Image:
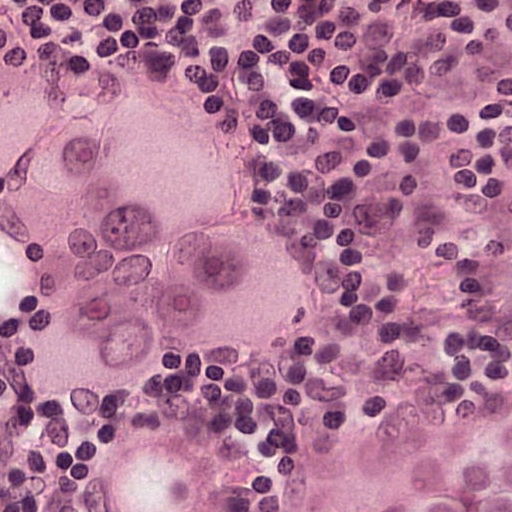
A 0.12-mm field of an H&E-stained sentinel lymph node from a breast-cancer patient (whole-slide image), shown at about 40×.
Question:
Describe where the metastatic carcinoma lies in this crop.
Answer:
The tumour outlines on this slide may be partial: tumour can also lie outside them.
Boundaries of two metastatic tumour regions, simplified and listed clockwise, largest first: region 1: (173, 74), (190, 78), (234, 141), (261, 215), (322, 281), (334, 315), (326, 358), (301, 372), (200, 382), (157, 406), (59, 393), (30, 272), (0, 234), (0, 103), (32, 85), (120, 96); region 2: (453, 379), (494, 384), (511, 379), (511, 511), (228, 511), (241, 496), (410, 392).
About 40% of the image area is annotated as tumour.

Image:
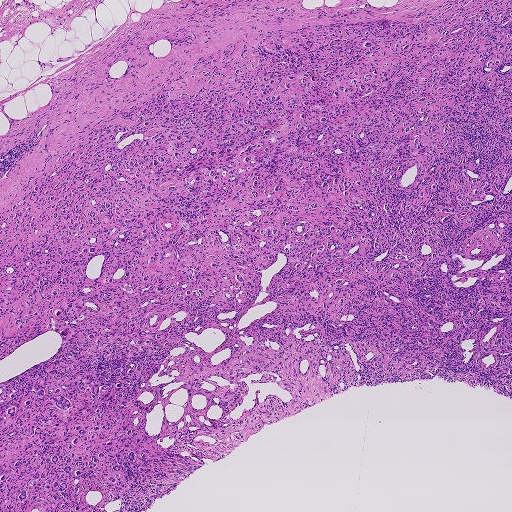
A 1.9-mm field of an H&E-stained sentinel lymph node from a breast-cancer patient (whole-slide image), shown at about 2.5×.
Question:
Describe where the metastatic carcinoma lies in this crop.
Answer:
One metastatic tumour region; its boundary, reduced to 18 corners and listed clockwise: (511, 0), (511, 400), (433, 376), (351, 386), (265, 424), (222, 460), (202, 459), (141, 511), (0, 511), (0, 218), (29, 175), (47, 174), (94, 127), (126, 127), (162, 92), (194, 91), (183, 71), (248, 39).
About 75% of the image area is annotated as tumour.

Image:
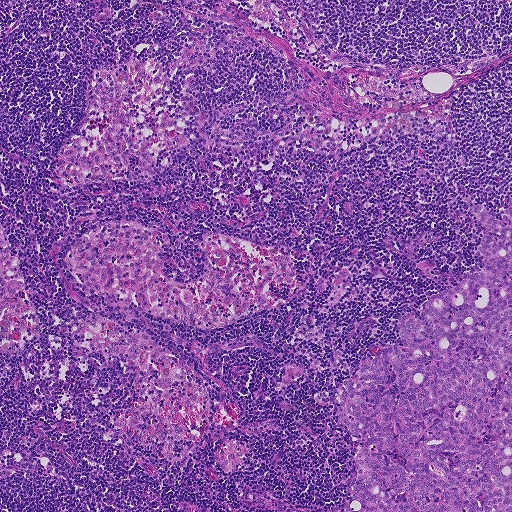
H&E-stained section of a sentinel lymph node (breast cancer), from a whole-slide image, viewed at about 5×: the field is about 0.93 mm across.
Question:
Describe where the metastatic carcinoma lies in this crop.
Answer:
One metastatic tumour region; its boundary, reduced to 17 corners and listed clockwise: (511, 196), (511, 511), (343, 511), (355, 449), (314, 395), (340, 390), (381, 345), (402, 346), (396, 318), (423, 310), (480, 263), (474, 248), (482, 233), (468, 209), (473, 201), (505, 222), (500, 206).
About 15% of the image area is annotated as tumour.

Image:
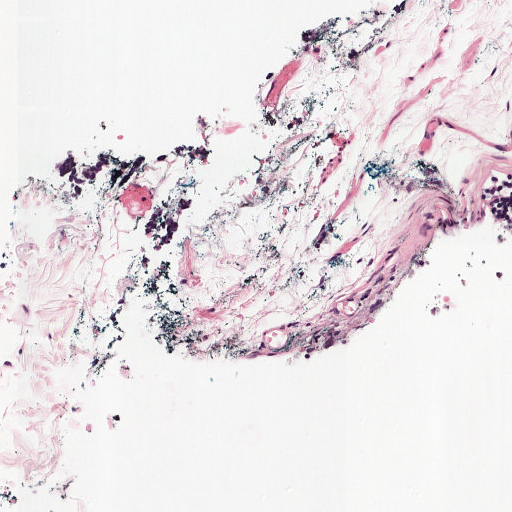
Lymph node section stained with H&E, from a whole-slide image of a breast-cancer sentinel node. Magnification about 10×, about 0.5 mm across the frame.
Question:
Describe where the metastatic carcinoma lies in this crop.
Answer:
Three metastatic tumour regions, each outlined as a closed clockwise path in crop pixels (x, y), largest first: region 1: (197, 191), (184, 226), (153, 266), (140, 268), (143, 224), (158, 202); region 2: (74, 146), (86, 158), (114, 149), (114, 165), (74, 199), (50, 172), (63, 151); region 3: (204, 140), (212, 165), (196, 162), (170, 163), (153, 159), (170, 145).
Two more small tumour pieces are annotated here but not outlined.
Tumour covers under 5% of the frame.